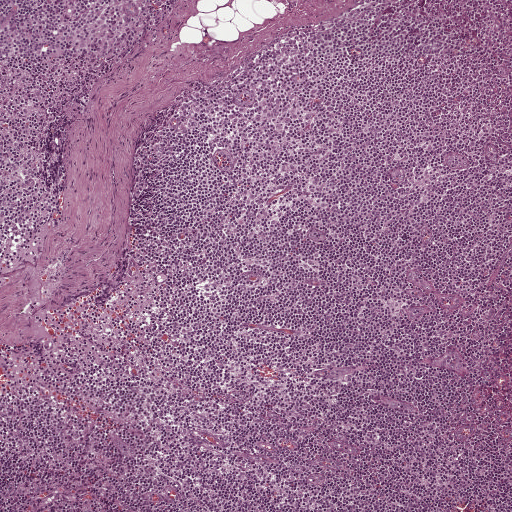
This is a crop of a whole-slide image: an H&E-stained breast-cancer sentinel lymph node section at roughly 5× magnification (the crop spans about 1 mm).